Image:
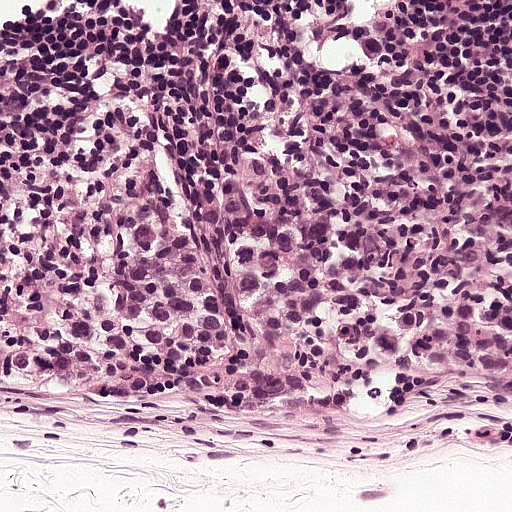
Lymph node section stained with H&E, from a whole-slide image of a breast-cancer sentinel node. Magnification about 20×, about 0.25 mm across the frame.
Question:
Which parts of this field are metastatic tumour?
Answer:
The outlined metastatic tumour's edge, as a closed clockwise path of 9 points: (170, 82), (280, 142), (370, 136), (426, 114), (472, 116), (511, 134), (511, 430), (2, 401), (0, 93).
The annotated tumour makes up about 60% of the crop.